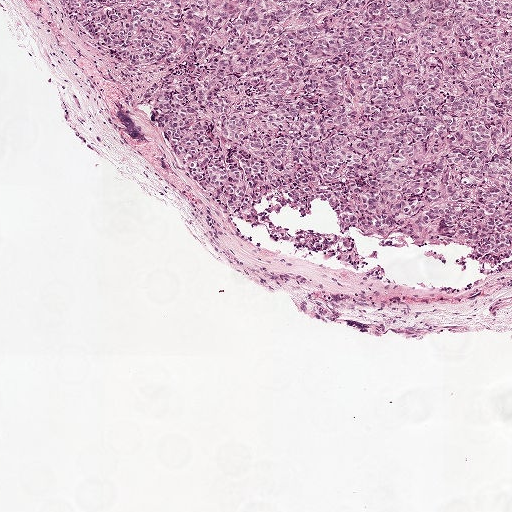
H&E-stained section of a sentinel lymph node (breast cancer), from a whole-slide image, viewed at about 5×: the field is about 1 mm across.
Metastatic tumour outline, simplified to 8 points and listed clockwise in crop pixels (x, y): (511, 0), (511, 316), (440, 321), (336, 301), (239, 251), (203, 206), (133, 149), (41, 2).
The annotated tumour makes up about 40% of the crop.